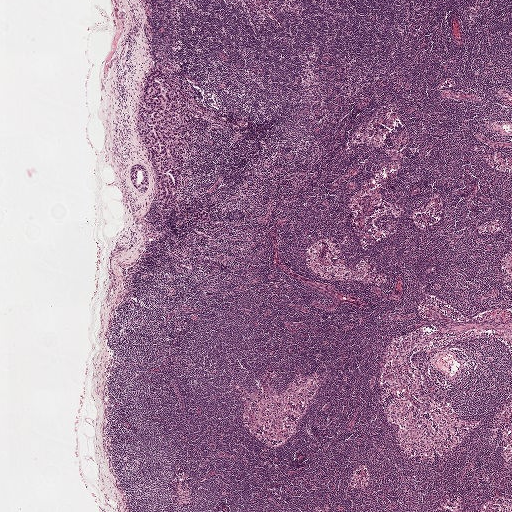
Lymph node section stained with H&E, from a whole-slide image of a breast-cancer sentinel node. Magnification about 2.5×, about 2.0 mm across the frame.
Question: Where is the metastatic tumour in this field?
Answer: Boundaries of three metastatic tumour regions, simplified and listed clockwise, largest first: region 1: (161, 51), (167, 60), (181, 66), (175, 78), (181, 93), (215, 111), (215, 117), (223, 117), (230, 127), (213, 131), (207, 142), (205, 133), (212, 125), (190, 117), (199, 138), (197, 154), (185, 163), (189, 179), (172, 212), (159, 200), (157, 170), (141, 142), (136, 121); region 2: (136, 164), (144, 165), (149, 172), (150, 187), (144, 194), (140, 194), (130, 182), (129, 170), (131, 167); region 3: (196, 210), (201, 210), (210, 213), (213, 222), (209, 224), (200, 224), (197, 223), (195, 219), (191, 216), (192, 213).
Region 2 encloses a non-tumour hole of about 15% of its area.
About 5% of the image area is annotated as tumour.